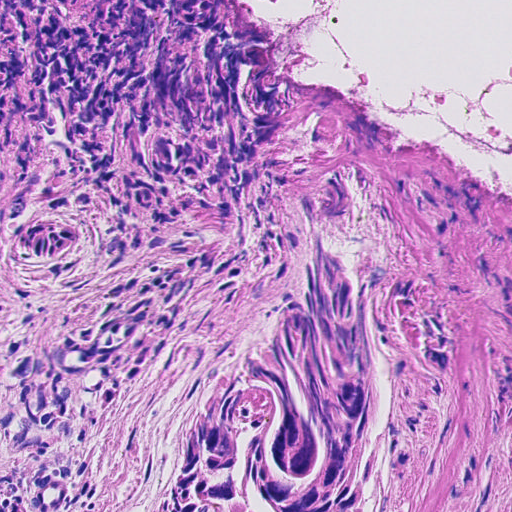
This is a crop of a whole-slide image: an H&E-stained breast-cancer sentinel lymph node section at roughly 20× magnification (the crop spans about 0.23 mm).
Outlines of three tumour regions, largest first (closed clockwise paths, crop pixels): region 1: (0, 0), (78, 0), (83, 10), (90, 0), (252, 0), (288, 69), (291, 114), (262, 180), (227, 217), (132, 221), (57, 176), (0, 191); region 2: (343, 228), (368, 236), (396, 305), (401, 430), (386, 511), (131, 511), (199, 382), (305, 251); region 3: (50, 208), (84, 218), (89, 244), (64, 258), (37, 264), (11, 247), (10, 218).
Tumour covers about 40% of the frame.